H&E-stained section of a sentinel lymph node (breast cancer), from a whole-slide image, viewed at about 5×: the field is about 0.93 mm across.
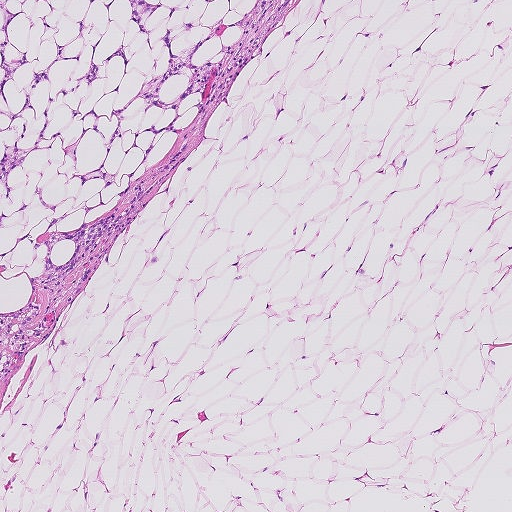
Metastatic tumour is annotated in this field.
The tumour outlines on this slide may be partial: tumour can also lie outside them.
The outlined metastatic tumour's edge, as a closed clockwise path of 7 points: (0, 0), (289, 0), (240, 53), (119, 236), (84, 248), (72, 274), (2, 278).
About 20% of the image area is annotated as tumour.